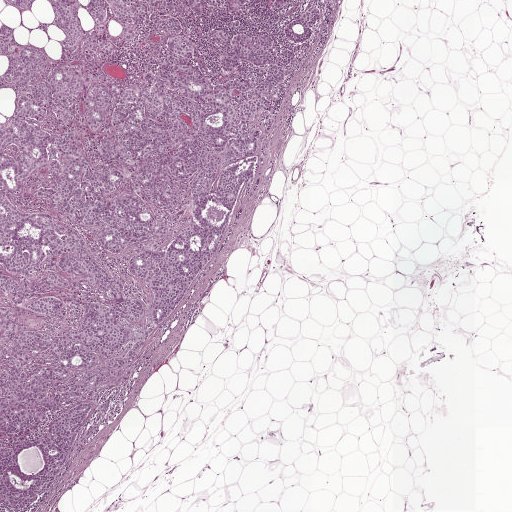
This is a crop of a whole-slide image: an H&E-stained breast-cancer sentinel lymph node section at roughly 2.5× magnification (the crop spans about 2.0 mm).
The outlined metastatic tumour's edge, as a closed clockwise path of 4 points: (6, 0), (34, 0), (30, 8), (28, 9).
One more annotated tumour region covers about 30% of the frame and lies mostly in its left half.
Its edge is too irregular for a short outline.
About 30% of the image area is annotated as tumour.